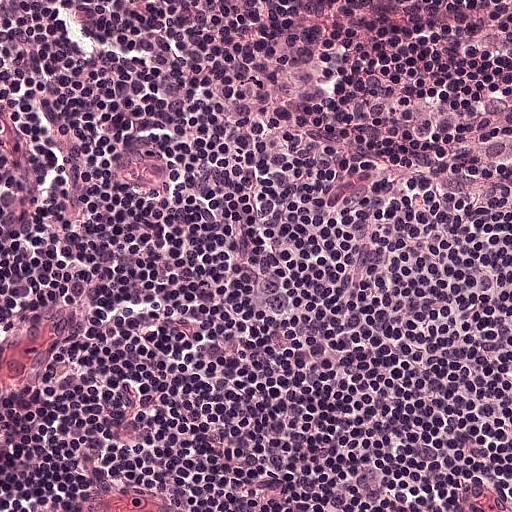
Lymph node section stained with H&E, from a whole-slide image of a breast-cancer sentinel node. Magnification about 20×, about 0.25 mm across the frame.